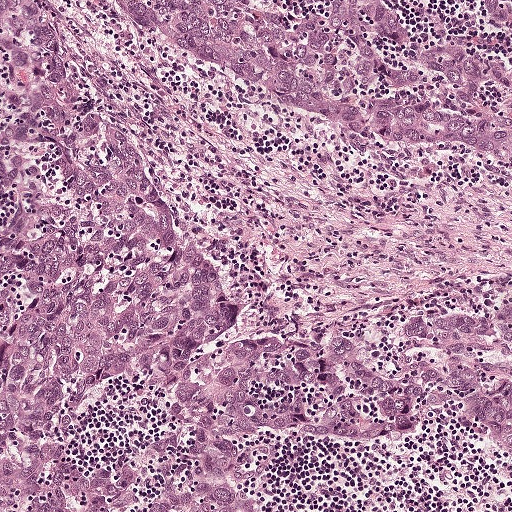
A 0.5-mm field of an H&E-stained sentinel lymph node from a breast-cancer patient (whole-slide image), shown at about 10×.
Metastatic tumour is annotated in this field.
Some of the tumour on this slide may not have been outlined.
Tumour region outline (a closed clockwise path, crop pixels): (0, 0), (42, 0), (147, 154), (231, 305), (226, 336), (195, 368), (112, 399), (74, 428), (67, 452), (77, 468), (134, 456), (198, 408), (244, 351), (285, 332), (343, 339), (432, 384), (422, 429), (288, 442), (256, 511), (0, 511).
About 40% of the image area is annotated as tumour.